Image:
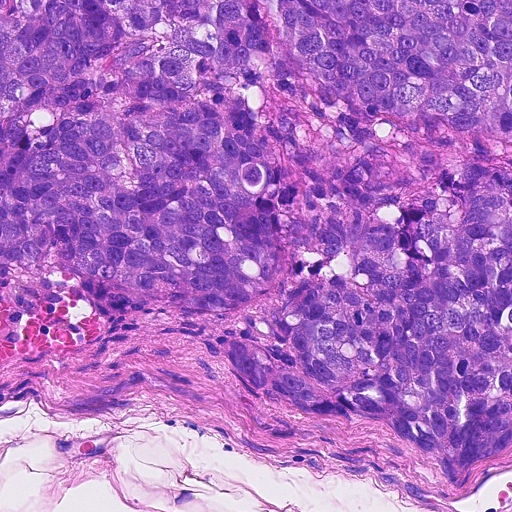
This is a crop of a whole-slide image: an H&E-stained breast-cancer sentinel lymph node section at roughly 20× magnification (the crop spans about 0.23 mm).
Question:
Trace the edge of each tumour region in this crop, as (x, y) pixel points.
Answer:
Metastatic tumour outline, simplified to 13 points and listed clockwise in crop pixels (x, y): (0, 0), (511, 0), (511, 441), (458, 480), (368, 424), (242, 392), (222, 344), (244, 330), (266, 342), (267, 296), (234, 314), (178, 314), (0, 272).
About 70% of this field is tumour.